Question: 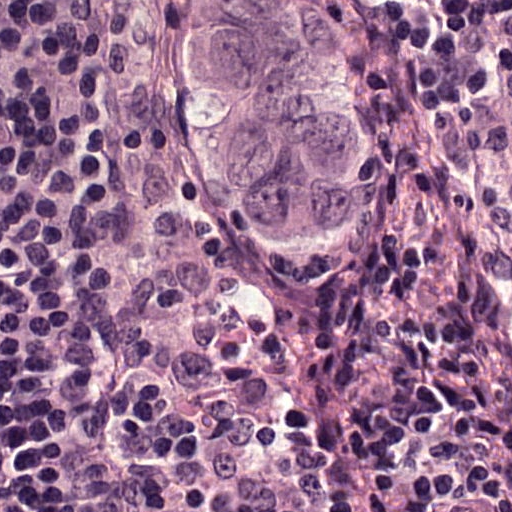
At roughly what magnification is this field shown?

Choices:
 (A) about 20×
 (B) about 40×
 (C) about 10×
 (D) about 5×
 (E) about 2.5×

Answer: (B) about 40×
Lymph node section stained with H&E, from a whole-slide image of a breast-cancer sentinel node. Magnification about 40×, about 0.12 mm across the frame.
This field holds annotated metastatic tumour.
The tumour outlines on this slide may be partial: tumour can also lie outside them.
Tumour region outline (a closed clockwise path, crop pixels): (327, 0), (348, 47), (357, 104), (356, 206), (346, 223), (331, 232), (301, 231), (227, 210), (199, 188), (174, 139), (152, 125), (152, 31), (162, 2).
The annotated tumour makes up about 15% of the crop.